Image:
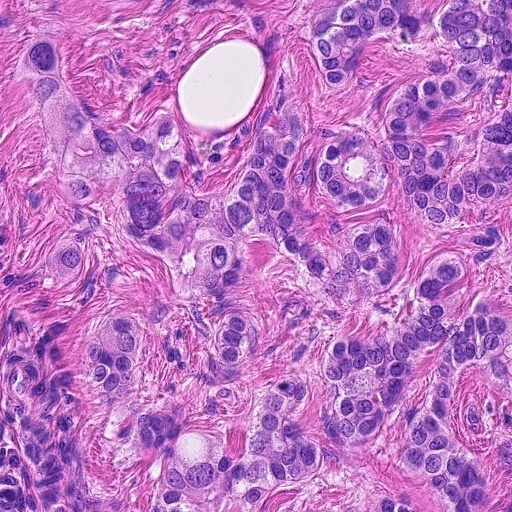
This is a crop of a whole-slide image: an H&E-stained breast-cancer sentinel lymph node section at roughly 20× magnification (the crop spans about 0.23 mm).
Question:
Show where the tumour is in this image.
Answer:
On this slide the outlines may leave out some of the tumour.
Tumour region outline (a closed clockwise path, crop pixels): (511, 0), (511, 511), (0, 511), (0, 198), (45, 162), (15, 72), (28, 41), (57, 52), (88, 111), (122, 116), (174, 100), (195, 126), (228, 129), (333, 8).
About 90% of the image area is annotated as tumour.